Question: 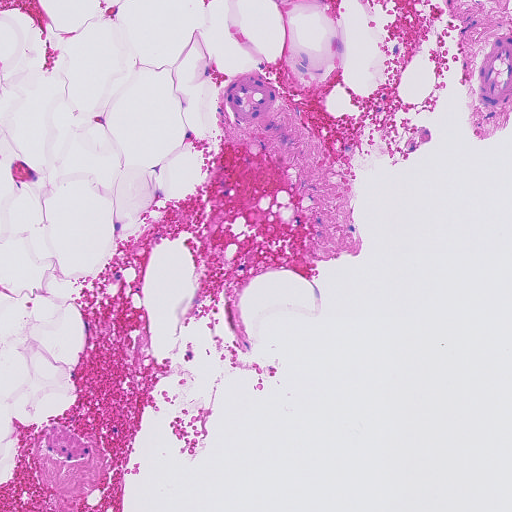
Which magnification is this H&E lymph node field most likely shown at?

Choices:
 (A) about 10×
 (B) about 2.5×
 (C) about 20×
 (D) about 5×
 (E) about 40×

Answer: (A) about 10×
A 0.46-mm field of an H&E-stained sentinel lymph node from a breast-cancer patient (whole-slide image), shown at about 10×.